Image:
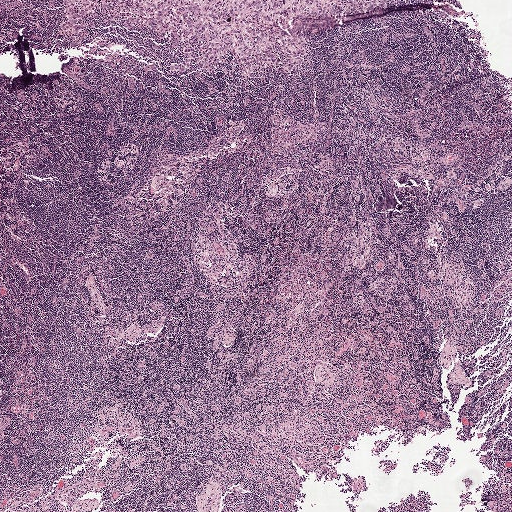
H&E-stained section of a sentinel lymph node (breast cancer), from a whole-slide image, viewed at about 2.5×: the field is about 2.0 mm across.
Question:
Outline the metastatic carcinoma in this image, as closed paths of (x, y) pixel coordinates.
Answer:
One metastatic tumour region; its boundary, reduced to 23 corners and listed clockwise: (66, 0), (390, 0), (389, 5), (370, 10), (291, 18), (290, 31), (313, 40), (303, 64), (284, 74), (263, 70), (246, 81), (228, 70), (208, 76), (188, 68), (169, 73), (167, 65), (184, 54), (176, 41), (108, 21), (98, 24), (85, 41), (65, 39), (59, 30).
About 5% of the image area is annotated as tumour.

Image:
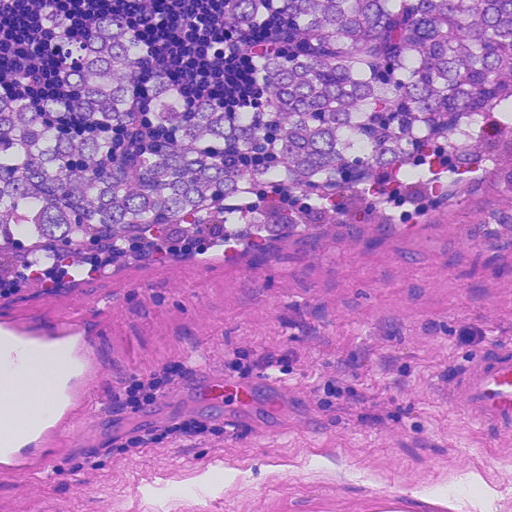
Lymph node section stained with H&E, from a whole-slide image of a breast-cancer sentinel node. Magnification about 20×, about 0.23 mm across the frame.
Question:
Outline the metastatic carcinoma in this image, as closed paths of (x, y) pixel coordinates.
Answer:
The outlined metastatic tumour's edge, as a closed clockwise path of 10 points: (0, 0), (511, 0), (511, 98), (440, 124), (400, 164), (346, 185), (305, 222), (251, 246), (170, 252), (0, 241).
The annotated tumour makes up about 40% of the crop.

Image:
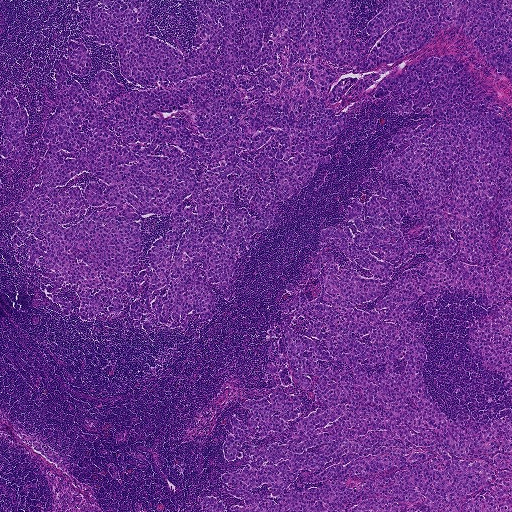
Lymph node section stained with H&E, from a whole-slide image of a breast-cancer sentinel node. Magnification about 2.5×, about 1.9 mm across the frame.
Question:
Outline the metastatic carcinoma in this image, as closed paths of (x, y) pixel coordinates.
Answer:
Outlines of three tumour regions, largest first (closed clockwise paths, crop pixels): region 1: (91, 0), (187, 55), (199, 0), (351, 0), (364, 41), (511, 0), (511, 402), (482, 294), (408, 319), (449, 420), (511, 411), (511, 511), (230, 511), (287, 441), (246, 430), (225, 459), (243, 403), (320, 407), (268, 368), (350, 262), (329, 248), (311, 277), (320, 233), (412, 189), (381, 161), (432, 111), (328, 103), (228, 298), (144, 328), (129, 309), (172, 211), (140, 215), (112, 314), (13, 241), (55, 60), (158, 87); region 2: (8, 92), (20, 109), (26, 110), (28, 117), (24, 138), (29, 146), (26, 160), (12, 154), (6, 159), (0, 155), (0, 145), (3, 146), (4, 141), (10, 142), (10, 139), (8, 137), (2, 138), (4, 122), (0, 99); region 3: (204, 496), (213, 497), (216, 499), (217, 502), (221, 503), (223, 507), (224, 511), (206, 511), (204, 511), (202, 503), (202, 499).
About 65% of this field is tumour.

Image:
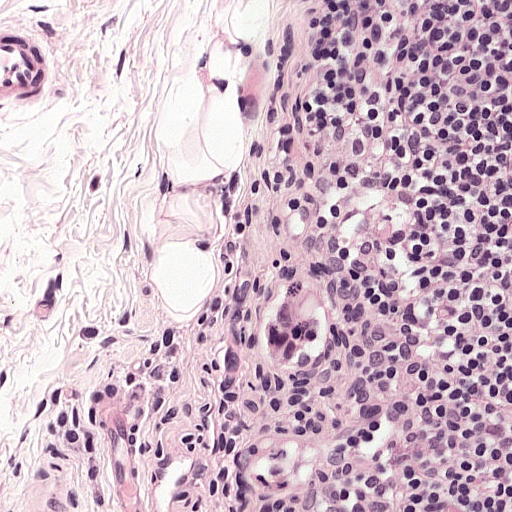
Lymph node section stained with H&E, from a whole-slide image of a breast-cancer sentinel node. Magnification about 20×, about 0.25 mm across the frame.
Question:
Outline the metastatic carcinoma in this image, as closed paths of (x, y) pixel coordinates.
Answer:
One metastatic tumour region; its boundary, reduced to 10 corners and listed clockwise: (297, 276), (316, 288), (327, 324), (320, 357), (302, 371), (284, 371), (268, 359), (267, 322), (272, 304), (282, 288).
Tumour covers under 5% of the frame.